Question: 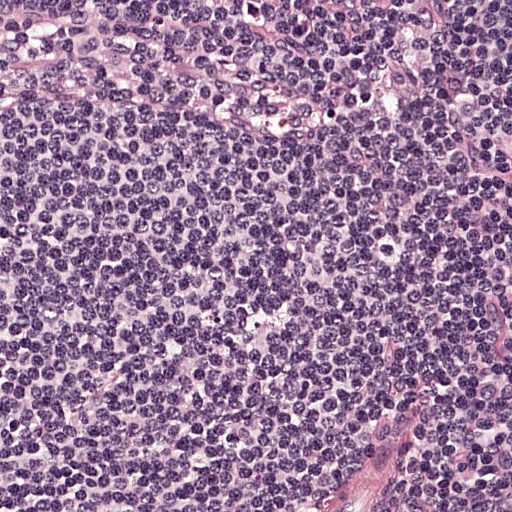
At roughly what magnification is this field shown?

Choices:
 (A) about 20×
 (B) about 2.5×
 (C) about 10×
 (D) about 40×
 (E) about 5×

Answer: (A) about 20×
H&E-stained section of a sentinel lymph node (breast cancer), from a whole-slide image, viewed at about 20×: the field is about 0.25 mm across.